Question: 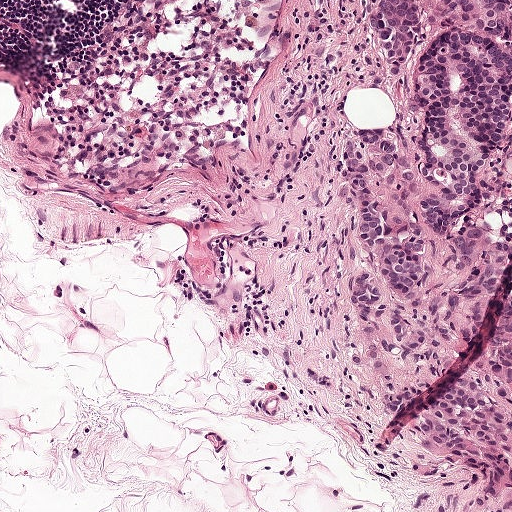
This is a crop of a whole-slide image: an H&E-stained breast-cancer sentinel lymph node section at roughly 10× magnification (the crop spans about 0.5 mm).
Estimate the proportion of this field that is metastatic tumour.

Choices:
 (A) about 10% to 20%
 (B) none: no tumour is outlined
 (C) about 50% or more
 (D) about 25% to 45%
 (E) about 5% or less

Answer: (D) about 25% to 45%
About 25% of the field is tumour.
One metastatic tumour region; its boundary, reduced to 24 corners and listed clockwise: (360, 0), (511, 0), (511, 108), (481, 197), (481, 252), (511, 294), (511, 423), (501, 404), (511, 498), (433, 456), (348, 378), (356, 328), (401, 329), (422, 310), (416, 309), (390, 326), (343, 306), (360, 242), (336, 167), (385, 122), (416, 117), (410, 74), (372, 59), (358, 33).